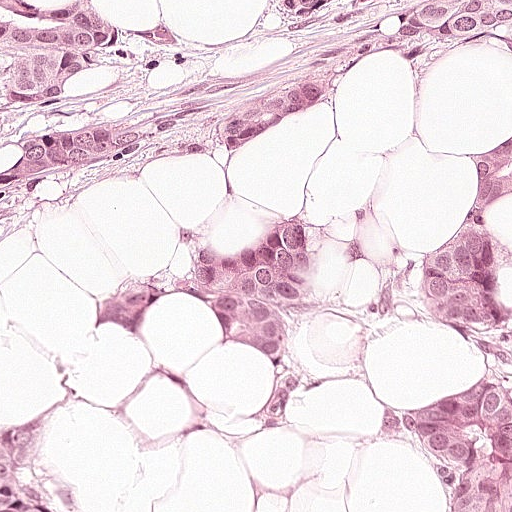
This is a crop of a whole-slide image: an H&E-stained breast-cancer sentinel lymph node section at roughly 20× magnification (the crop spans about 0.25 mm).
Question: Outline the metastatic carcinoma in this image, as closed paths of (x, y) pixel coordinates.
Answer: Boundaries of three metastatic tumour regions, simplified and listed clockwise, largest first: region 1: (0, 0), (100, 0), (128, 46), (170, 76), (192, 80), (290, 35), (287, 0), (511, 0), (511, 52), (502, 37), (482, 33), (458, 37), (435, 56), (366, 50), (337, 98), (56, 187), (0, 234); region 2: (511, 96), (511, 172), (487, 178), (511, 254), (511, 511), (430, 511), (424, 454), (348, 413), (366, 394), (468, 383), (478, 350), (458, 324), (408, 339), (346, 320), (330, 300), (294, 309), (304, 392), (283, 400), (280, 418), (252, 424), (266, 385), (256, 346), (196, 314), (176, 287), (135, 328), (92, 314), (96, 292), (152, 250), (240, 250), (294, 218), (337, 294), (359, 308), (428, 308), (420, 264), (466, 226), (448, 163); region 3: (42, 402), (64, 464), (78, 482), (82, 496), (106, 511), (0, 511), (0, 416).
Tumour covers about 40% of the frame.